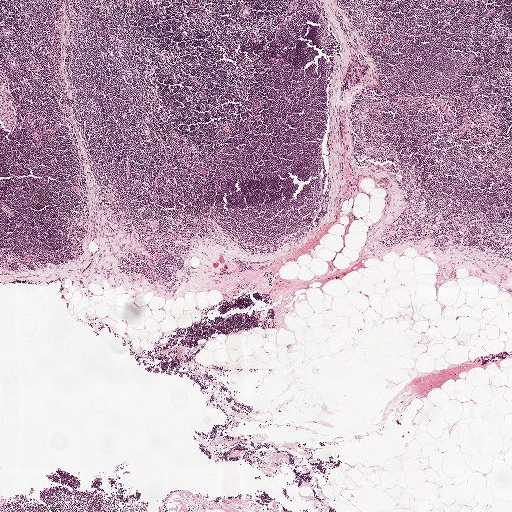
This is a crop of a whole-slide image: an H&E-stained breast-cancer sentinel lymph node section at roughly 2.5× magnification (the crop spans about 2.0 mm).